Question: 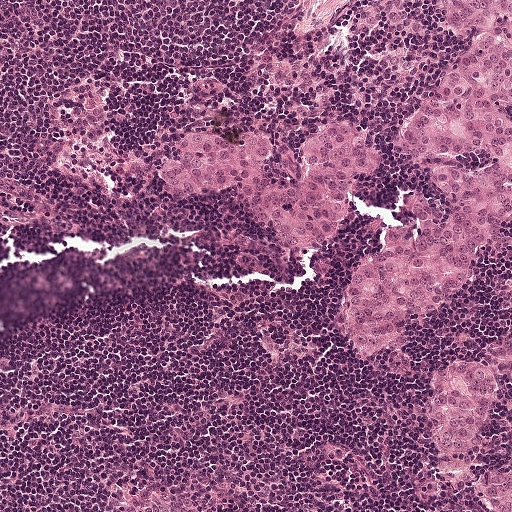
A 0.5-mm field of an H&E-stained sentinel lymph node from a breast-cancer patient (whole-slide image), shown at about 10×.
Estimate the proportion of this field that is metastatic tumour.

Choices:
 (A) about 10% to 20%
 (B) none: no tumour is outlined
 (C) about 50% or more
 (D) about 25% to 45%
 (E) about 5% or less

Answer: (A) about 10% to 20%
About 20% of the field is tumour.
Outlines of four tumour regions, largest first (closed clockwise paths, crop pixels): region 1: (511, 0), (511, 219), (501, 249), (480, 256), (452, 296), (415, 316), (396, 380), (345, 349), (329, 305), (349, 259), (376, 240), (383, 223), (395, 222), (404, 196), (417, 194), (433, 220), (434, 190), (398, 138), (427, 79), (465, 49), (436, 2); region 2: (352, 120), (374, 138), (376, 167), (370, 176), (352, 174), (335, 238), (296, 250), (278, 244), (235, 192), (199, 198), (174, 191), (158, 174), (190, 128), (238, 137), (246, 128), (269, 145), (270, 158), (258, 170), (276, 182), (298, 176), (312, 128); region 3: (496, 338), (511, 338), (511, 402), (509, 383), (502, 379), (491, 381), (490, 423), (481, 447), (452, 458), (439, 455), (432, 442), (432, 425), (423, 413), (424, 394), (435, 366), (472, 358); region 4: (490, 469), (511, 479), (511, 511), (488, 511), (484, 509), (472, 491), (470, 484), (472, 476), (478, 471).